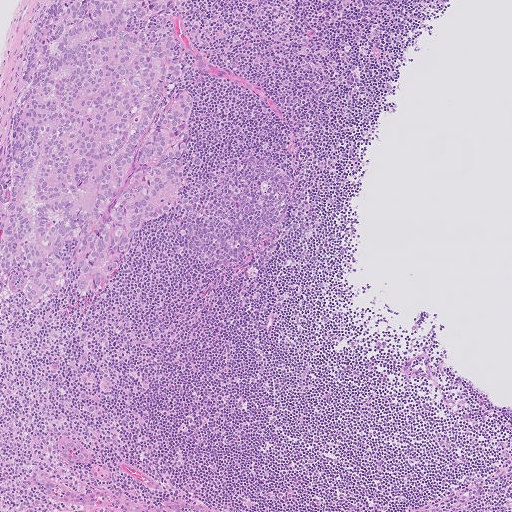
A 1.0-mm field of an H&E-stained sentinel lymph node from a breast-cancer patient (whole-slide image), shown at about 5×.
Tumour region outline (a closed clockwise path, crop pixels): (47, 0), (176, 0), (140, 26), (180, 38), (194, 111), (186, 151), (202, 162), (186, 168), (174, 214), (151, 223), (99, 293), (62, 290), (36, 304), (26, 300), (30, 280), (17, 266), (0, 295), (0, 129), (20, 94), (28, 37).
Tumour covers about 20% of the frame.